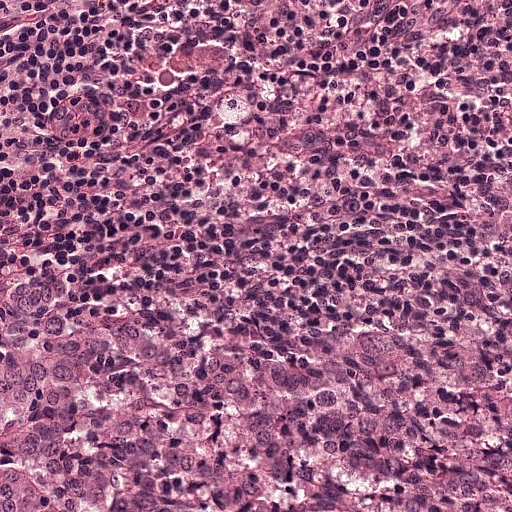
This is a crop of a whole-slide image: an H&E-stained breast-cancer sentinel lymph node section at roughly 20× magnification (the crop spans about 0.25 mm).
Tumour region outline (a closed clockwise path, crop pixels): (511, 0), (511, 511), (0, 511), (0, 230), (102, 200), (204, 200), (254, 170), (366, 150), (417, 98), (417, 7).
Tumour covers about 70% of the frame.